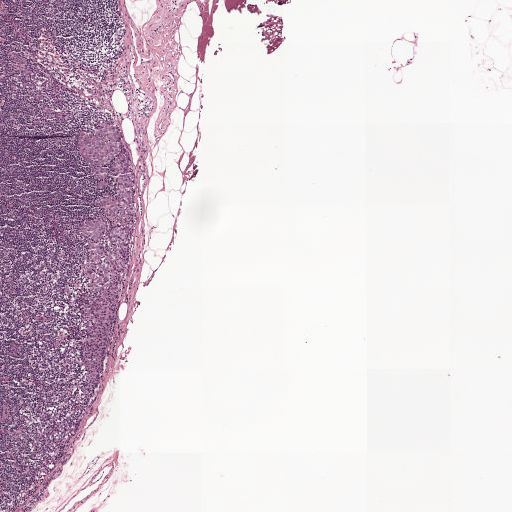
A 2.0-mm field of an H&E-stained sentinel lymph node from a breast-cancer patient (whole-slide image), shown at about 2.5×.
Question: Show where the tumour is in this image.
Answer: Metastatic tumour outline, simplified to 23 points and listed clockwise in crop pixels (x, y): (114, 121), (135, 181), (131, 267), (111, 352), (105, 356), (100, 383), (91, 391), (84, 384), (82, 354), (87, 283), (86, 239), (81, 227), (90, 219), (103, 220), (107, 226), (103, 245), (109, 251), (112, 225), (96, 204), (101, 192), (74, 149), (76, 135), (85, 127).
About 5% of this field is tumour.

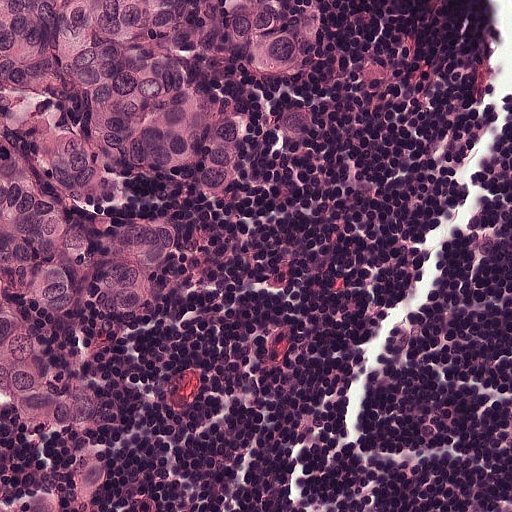
This is a crop of a whole-slide image: an H&E-stained breast-cancer sentinel lymph node section at roughly 20× magnification (the crop spans about 0.25 mm).
Question: Show where the tumour is in this image.
Answer: Tumour region outline (a closed clockwise path, crop pixels): (0, 0), (380, 0), (282, 156), (210, 314), (83, 511), (0, 511).
About 45% of the image area is annotated as tumour.

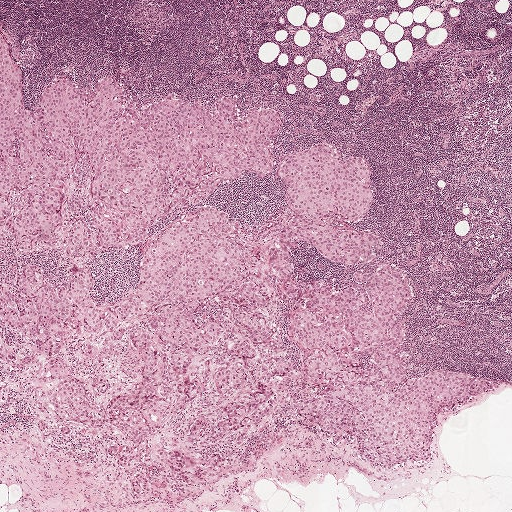
This is a crop of a whole-slide image: an H&E-stained breast-cancer sentinel lymph node section at roughly 2.5× magnification (the crop spans about 2.0 mm).
Question: Show where the tumour is in this image.
Answer: Three metastatic tumour regions, each outlined as a closed clockwise path in crop pixels (x, y), largest first: region 1: (0, 29), (34, 109), (109, 74), (280, 111), (273, 169), (87, 258), (95, 301), (193, 208), (284, 217), (319, 139), (369, 170), (333, 224), (378, 241), (292, 238), (297, 278), (368, 309), (355, 268), (396, 265), (403, 380), (494, 384), (374, 467), (299, 420), (327, 379), (272, 289), (293, 367), (256, 432), (187, 431), (237, 392), (210, 380), (124, 466), (110, 423), (35, 429), (44, 354), (0, 365), (0, 265), (69, 260), (0, 245); region 2: (169, 449), (177, 449), (182, 453), (186, 460), (185, 467), (193, 473), (193, 480), (188, 481), (182, 476), (172, 473), (167, 462); region 3: (137, 470), (139, 470), (145, 473), (147, 480), (147, 486), (144, 488), (142, 487), (141, 482), (139, 480), (140, 487), (138, 491), (136, 491), (133, 490), (130, 486), (130, 482), (130, 476).
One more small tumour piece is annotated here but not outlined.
About 45% of the image area is annotated as tumour.

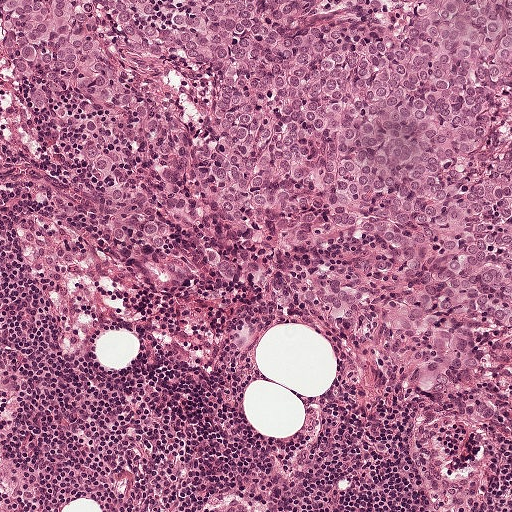
A 0.5-mm field of an H&E-stained sentinel lymph node from a breast-cancer patient (whole-slide image), shown at about 10×.
Question: Show where the tumour is in this image.
Answer: Metastatic tumour outline, simplified to 18 points and listed clockwise in crop pixels (x, y): (0, 0), (511, 0), (511, 323), (488, 341), (491, 419), (450, 418), (435, 395), (404, 384), (392, 346), (354, 345), (300, 303), (276, 309), (202, 272), (185, 300), (150, 295), (101, 235), (87, 182), (20, 116).
Tumour covers about 55% of the frame.